H&E-stained section of a sentinel lymph node (breast cancer), from a whole-slide image, viewed at about 5×: the field is about 1 mm across.
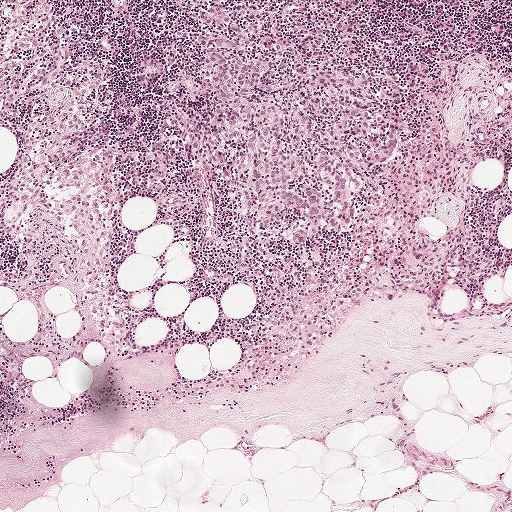
One metastatic tumour region; its boundary, reduced to 22 corners and listed clockwise: (376, 0), (358, 53), (377, 80), (374, 98), (388, 104), (391, 128), (400, 116), (401, 141), (390, 159), (366, 165), (350, 226), (336, 229), (330, 216), (307, 246), (260, 236), (233, 189), (195, 156), (183, 127), (212, 110), (200, 77), (204, 25), (197, 2).
About 15% of the image area is annotated as tumour.